Question: 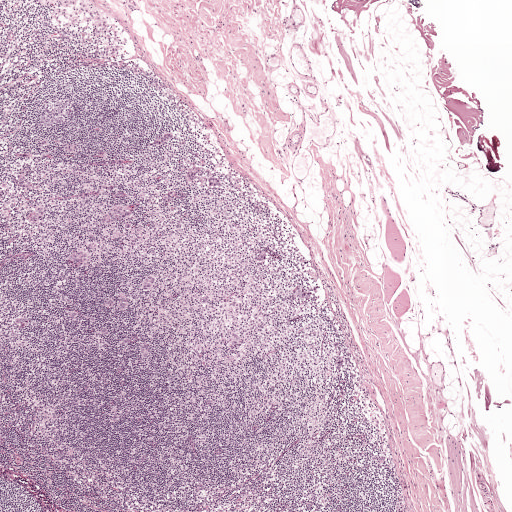
At roughly what magnification is this field shown?

Choices:
 (A) about 10×
 (B) about 5×
 (C) about 20×
 (D) about 40×
 (E) about 2.5×

Answer: (E) about 2.5×
Lymph node section stained with H&E, from a whole-slide image of a breast-cancer sentinel node. Magnification about 2.5×, about 2.0 mm across the frame.
Outlines of the eight largest metastatic tumour regions, each a closed clockwise path in crop pixels (x, y), largest first: region 1: (123, 204), (135, 207), (135, 213), (130, 217), (108, 225), (94, 224), (93, 218), (108, 205); region 2: (25, 167), (31, 169), (31, 178), (37, 183), (42, 182), (42, 188), (37, 191), (22, 191), (18, 187), (15, 181), (18, 170); region 3: (109, 296), (128, 298), (132, 304), (129, 310), (118, 313), (107, 309), (101, 304), (103, 298); region 4: (73, 249), (79, 249), (90, 254), (89, 260), (84, 265), (78, 267), (65, 264), (63, 257), (65, 251); region 5: (152, 272), (158, 274), (159, 285), (154, 291), (147, 294), (141, 294), (140, 281), (144, 275); region 6: (39, 203), (46, 206), (48, 212), (37, 222), (30, 224), (24, 220), (24, 214), (29, 209), (33, 204); region 7: (297, 284), (305, 285), (309, 290), (309, 296), (307, 301), (301, 302), (294, 301), (289, 295), (290, 287); region 8: (214, 175), (223, 179), (221, 190), (208, 191), (203, 187), (203, 180), (207, 176).
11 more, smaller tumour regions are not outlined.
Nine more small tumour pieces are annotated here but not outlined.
The annotated tumour makes up under 5% of the crop.